Question: 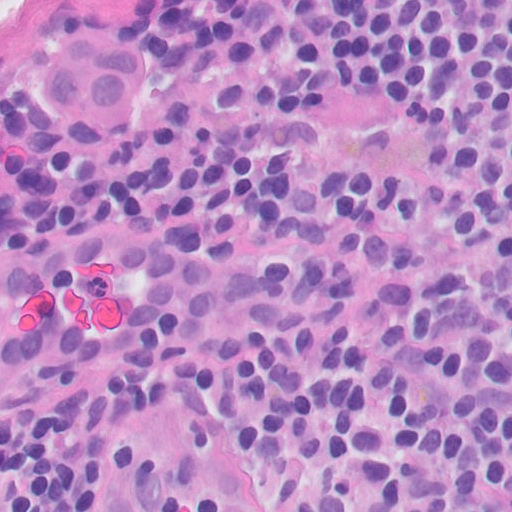
At roughly what magnification is this field shown?

Choices:
 (A) about 40×
 (B) about 2.5×
 (C) about 5×
 (D) about 10×
 (E) about 20×

Answer: (A) about 40×
Lymph node section stained with H&E, from a whole-slide image of a breast-cancer sentinel node. Magnification about 40×, about 0.13 mm across the frame.
One metastatic tumour region; its boundary, reduced to 5 corners and listed clockwise: (66, 9), (169, 11), (197, 126), (59, 154), (1, 89).
The annotated tumour makes up about 10% of the crop.